A 0.93-mm field of an H&E-stained sentinel lymph node from a breast-cancer patient (whole-slide image), shown at about 5×.
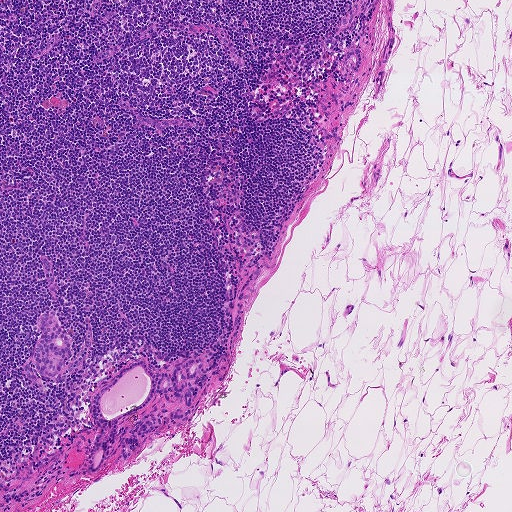
Boundaries of five metastatic tumour regions, simplified and listed clockwise, largest first: region 1: (202, 358), (200, 371), (187, 380), (195, 387), (192, 404), (181, 405), (172, 392), (154, 395), (145, 407), (117, 423), (116, 435), (107, 444), (104, 461), (94, 472), (88, 464), (99, 428), (92, 419), (93, 397), (120, 369), (138, 360), (146, 360), (154, 374), (171, 375), (186, 361); region 2: (44, 314), (57, 317), (61, 330), (71, 338), (67, 369), (57, 377), (44, 377), (38, 372), (34, 364), (34, 347), (42, 332), (36, 323), (37, 318); region 3: (151, 413), (161, 420), (160, 429), (145, 438), (137, 437), (139, 445), (137, 449), (133, 451), (129, 458), (125, 459), (119, 449), (116, 448), (118, 441), (130, 436), (129, 432), (133, 425), (147, 414); region 4: (356, 47), (361, 54), (361, 66), (359, 70), (355, 72), (348, 70), (344, 67), (343, 58), (346, 50); region 5: (190, 409), (190, 411), (190, 414), (179, 420), (170, 419), (170, 411), (174, 412), (175, 414), (179, 415).
About 5% of the image area is annotated as tumour.